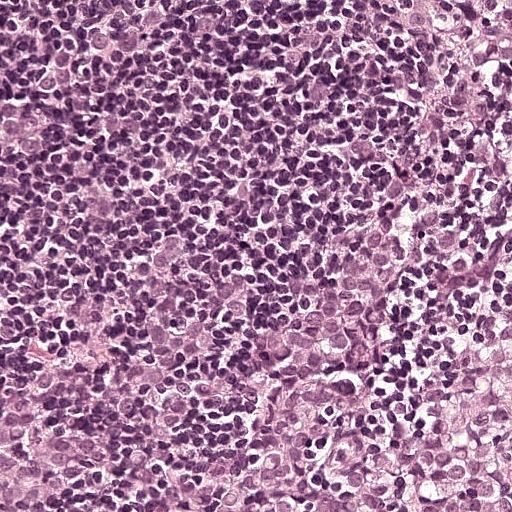
This is a crop of a whole-slide image: an H&E-stained breast-cancer sentinel lymph node section at roughly 20× magnification (the crop spans about 0.25 mm).
One metastatic tumour region; its boundary, reduced to 8 corners and listed clockwise: (510, 81), (511, 511), (0, 511), (0, 322), (187, 242), (318, 267), (388, 240), (456, 181).
Tumour covers about 50% of the frame.